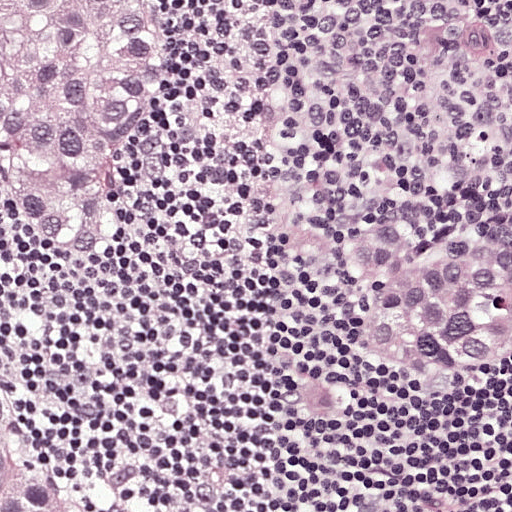
H&E-stained section of a sentinel lymph node (breast cancer), from a whole-slide image, viewed at about 20×: the field is about 0.25 mm across.
Three metastatic tumour regions, each outlined as a closed clockwise path in crop pixels (x, y), largest first: region 1: (0, 0), (154, 0), (170, 10), (179, 34), (176, 62), (118, 156), (115, 240), (98, 270), (74, 278), (48, 276), (24, 262), (0, 222); region 2: (400, 217), (439, 232), (488, 227), (511, 236), (511, 378), (430, 387), (376, 366), (350, 370), (368, 386), (367, 414), (346, 424), (316, 424), (290, 410), (288, 387), (336, 370), (328, 345), (372, 304), (354, 286), (343, 259), (344, 234), (367, 218); region 3: (0, 356), (25, 381), (90, 511), (0, 511).
The annotated tumour makes up about 30% of the crop.